Question: 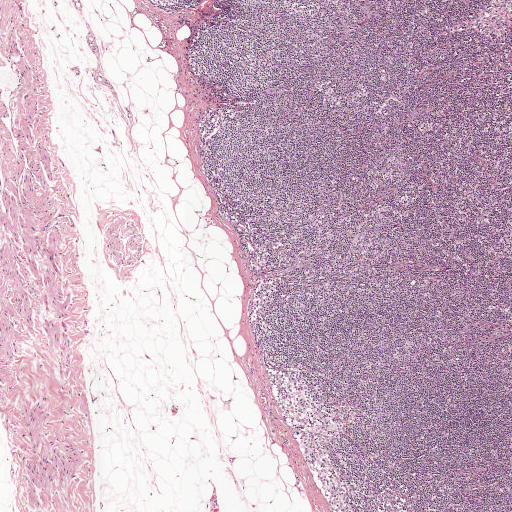
At roughly what magnification is this field shown?

Choices:
 (A) about 10×
 (B) about 20×
 (C) about 40×
 (D) about 5×
 (E) about 2.5×

Answer: (E) about 2.5×
This is a crop of a whole-slide image: an H&E-stained breast-cancer sentinel lymph node section at roughly 2.5× magnification (the crop spans about 2.0 mm).